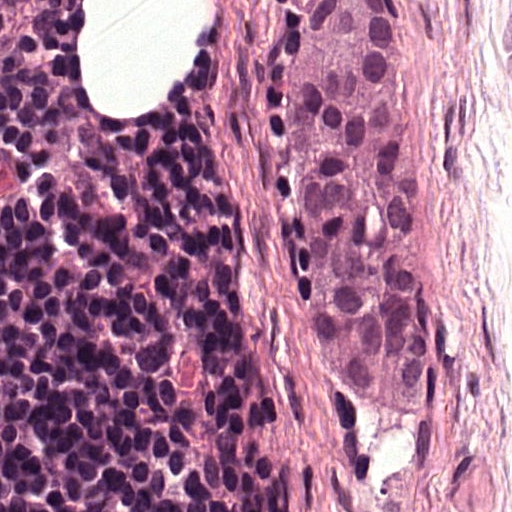
This is a crop of a whole-slide image: an H&E-stained breast-cancer sentinel lymph node section at roughly 40× magnification (the crop spans about 0.12 mm).
One metastatic tumour region; its boundary, reduced to 12 corners and listed clockwise: (402, 0), (409, 79), (434, 140), (437, 343), (422, 408), (400, 417), (322, 377), (297, 338), (295, 281), (268, 172), (279, 77), (306, 2).
About 20% of this field is tumour.